Question: 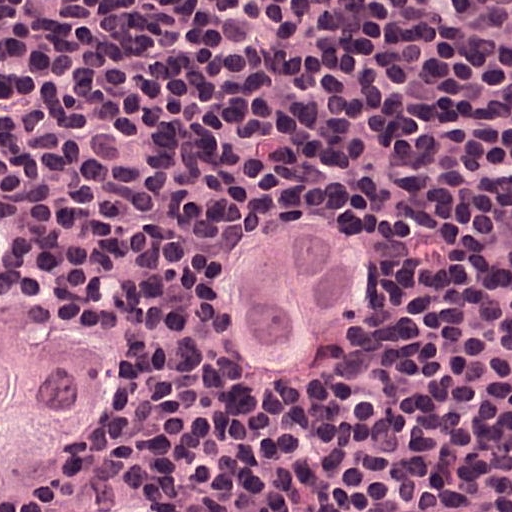
About what magnification does this crop show?

Choices:
 (A) about 2.5×
 (B) about 10×
 (C) about 40×
 (D) about 20×
 (E) about 5×

Answer: (C) about 40×
This is a crop of a whole-slide image: an H&E-stained breast-cancer sentinel lymph node section at roughly 40× magnification (the crop spans about 0.12 mm).
Metastatic tumour is annotated in this field.
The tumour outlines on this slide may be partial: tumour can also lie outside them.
Boundaries of two metastatic tumour regions, simplified and listed clockwise, largest first: region 1: (0, 291), (42, 291), (107, 309), (147, 359), (142, 391), (98, 441), (104, 447), (54, 494), (44, 511), (0, 511); region 2: (266, 209), (342, 212), (360, 217), (368, 236), (366, 333), (300, 374), (250, 373), (229, 359), (231, 278), (247, 215).
The annotated tumour makes up about 15% of the crop.